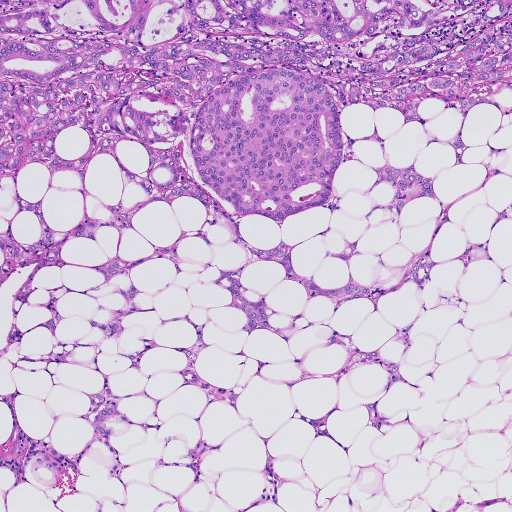
A 0.93-mm field of an H&E-stained sentinel lymph node from a breast-cancer patient (whole-slide image), shown at about 5×.
Outlines of seven tumour regions, largest first (closed clockwise paths, crop pixels): region 1: (0, 0), (511, 0), (511, 110), (468, 110), (464, 163), (458, 164), (450, 143), (462, 113), (442, 101), (340, 117), (439, 199), (367, 218), (394, 188), (367, 194), (363, 142), (281, 224), (113, 206), (66, 265), (2, 282); region 2: (114, 258), (142, 292), (136, 296), (140, 311), (123, 323), (123, 353), (138, 351), (144, 338), (190, 346), (195, 340), (190, 326), (166, 322), (173, 318), (188, 316), (205, 324), (207, 346), (196, 366), (207, 384), (184, 383), (180, 375), (188, 362), (179, 351), (149, 351), (141, 370), (118, 354), (114, 340), (102, 343), (103, 332), (90, 319), (99, 305), (120, 309), (125, 303), (116, 290), (129, 282), (126, 276), (118, 274), (108, 286), (88, 291), (103, 275), (92, 268); region 3: (106, 380), (116, 394), (124, 397), (119, 403), (120, 410), (129, 423), (116, 419), (108, 421), (118, 431), (112, 435), (110, 442), (116, 455), (106, 448), (94, 436), (94, 430), (83, 419), (90, 406), (90, 394), (103, 387); region 4: (333, 330), (350, 338), (360, 350), (375, 351), (379, 358), (397, 364), (398, 379), (384, 398), (378, 402), (378, 410), (382, 424), (376, 428), (370, 425), (367, 402), (382, 398), (389, 384), (386, 370), (379, 363), (366, 361), (350, 354), (346, 347), (338, 345), (330, 338); region 5: (54, 447), (66, 456), (67, 462), (57, 472), (48, 471), (36, 464), (37, 458), (48, 448); region 6: (56, 311), (64, 318), (52, 334), (42, 324), (52, 313); region 7: (321, 418), (324, 424), (314, 428), (308, 422), (313, 420).
One more annotated tumour region covers under 5% of the frame and lies mostly in its bottom half.
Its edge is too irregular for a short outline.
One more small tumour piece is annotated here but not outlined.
About 40% of this field is tumour.